Lymph node section stained with H&E, from a whole-slide image of a breast-cancer sentinel node. Magnification about 5×, about 0.93 mm across the frame.
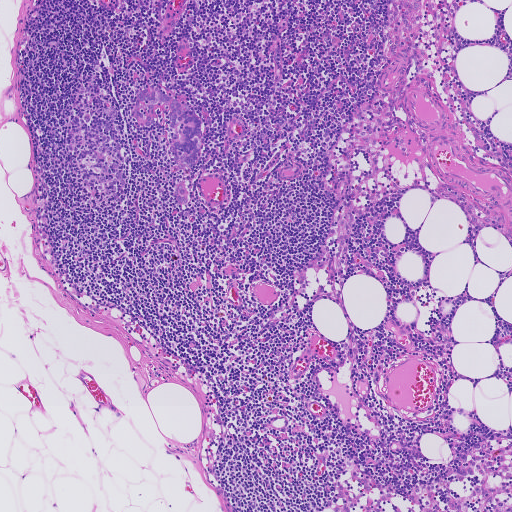
Boundaries of two metastatic tumour regions, simplified and listed clockwise, largest first: region 1: (152, 85), (186, 104), (202, 120), (202, 143), (196, 164), (180, 168), (174, 159), (173, 154), (169, 150), (171, 138), (175, 131), (168, 125), (170, 121), (169, 105), (161, 102), (156, 104), (154, 114), (156, 121), (147, 127), (137, 121), (133, 115), (139, 92); region 2: (179, 183), (182, 183), (189, 192), (189, 201), (187, 204), (178, 201), (174, 198), (173, 191).
Tumour covers under 5% of the frame.